Image:
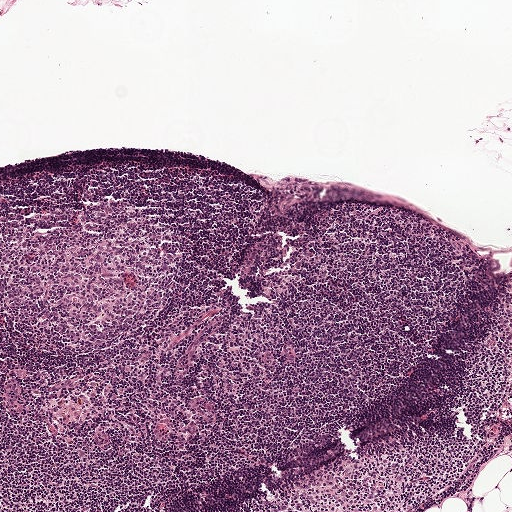
Lymph node section stained with H&E, from a whole-slide image of a breast-cancer sentinel node. Magnification about 5×, about 1 mm across the frame.
Question:
Is there metastatic carcinoma in this field?
Answer:
No, this field holds no outlined metastasis.